Lymph node section stained with H&E, from a whole-slide image of a breast-cancer sentinel node. Magnification about 5×, about 1 mm across the frame.
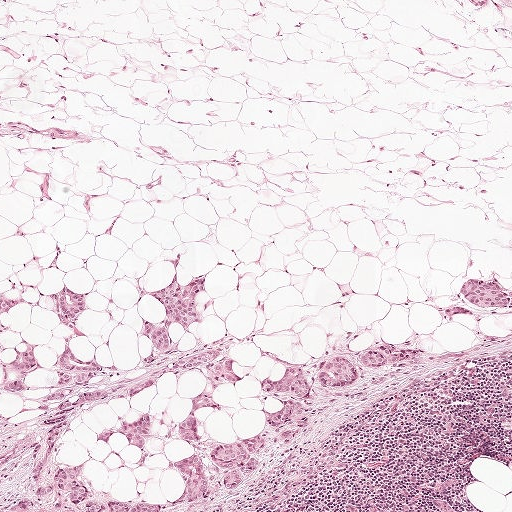
Boundaries of five metastatic tumour regions, simplified and listed clockwise, largest first: region 1: (494, 271), (503, 284), (511, 287), (511, 305), (480, 306), (462, 295), (462, 280), (470, 277), (493, 274); region 2: (24, 338), (33, 340), (36, 343), (37, 347), (37, 366), (36, 368), (23, 373), (1, 362), (0, 340), (3, 353), (8, 357), (15, 356), (17, 346), (19, 341); region 3: (14, 377), (28, 382), (28, 386), (21, 391), (1, 394), (0, 379); region 4: (463, 303), (475, 308), (476, 316), (467, 313), (461, 313), (455, 316), (445, 317), (443, 315), (443, 307), (446, 306); region 5: (0, 291), (1, 291), (17, 296), (17, 299), (12, 306), (6, 308), (1, 313), (0, 321).
One more annotated tumour region covers about 10% of the frame and lies mostly in its bottom left.
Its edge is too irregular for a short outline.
About 15% of the image area is annotated as tumour.